H&E-stained section of a sentinel lymph node (breast cancer), from a whole-slide image, viewed at about 20×: the field is about 0.25 mm across.
Image:
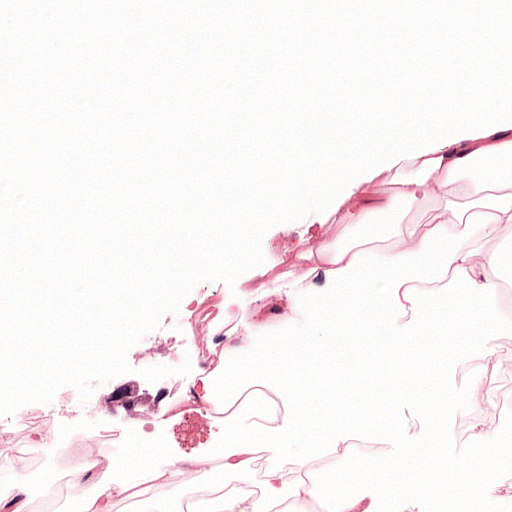
Question:
Which parts of this field are metastatic tumour? Answer with the outline of each region, in pixels.
Answer:
The outlined metastatic tumour's edge, as a closed clockwise path of 13 points: (130, 378), (142, 380), (147, 392), (169, 386), (169, 400), (156, 412), (147, 412), (136, 406), (134, 418), (117, 410), (106, 417), (98, 398), (114, 386).
The annotated tumour makes up under 5% of the crop.